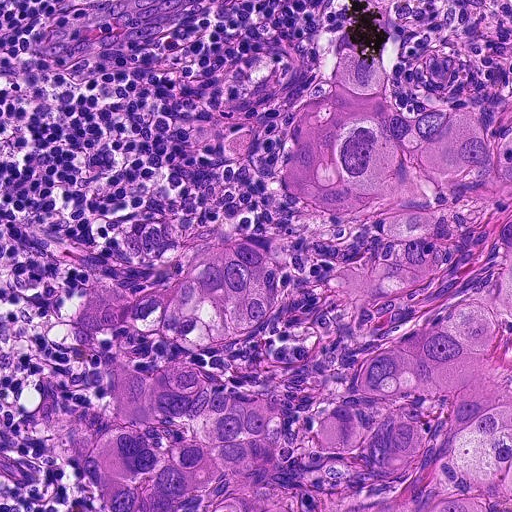
This is a crop of a whole-slide image: an H&E-stained breast-cancer sentinel lymph node section at roughly 20× magnification (the crop spans about 0.23 mm).
This field holds annotated metastatic tumour.
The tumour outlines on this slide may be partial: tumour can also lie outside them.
Tumour region outline (a closed clockwise path, crop pixels): (345, 40), (382, 54), (392, 93), (486, 102), (499, 134), (511, 511), (99, 511), (52, 412), (113, 424), (96, 350), (330, 401), (486, 280), (502, 243), (345, 318), (322, 286), (225, 339), (78, 328), (86, 290), (167, 281), (232, 236), (300, 278), (402, 247), (282, 196), (288, 122).
The annotated tumour makes up about 45% of the crop.